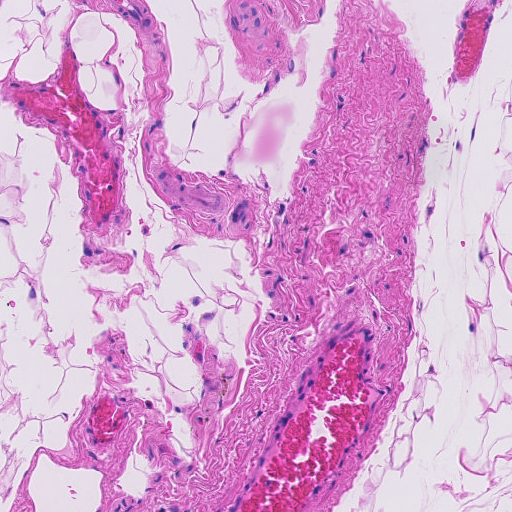
A 0.46-mm field of an H&E-stained sentinel lymph node from a breast-cancer patient (whole-slide image), shown at about 10×.